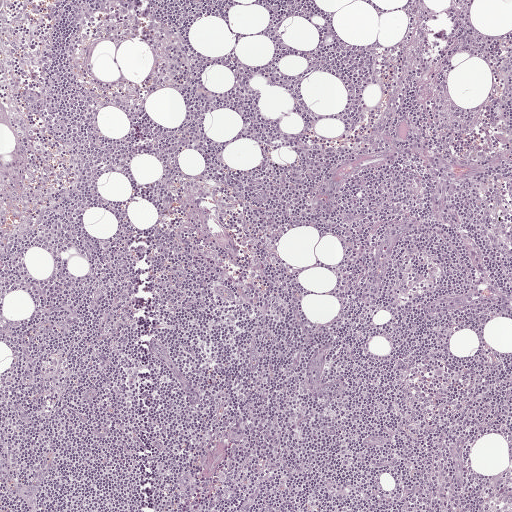
A 1-mm field of an H&E-stained sentinel lymph node from a breast-cancer patient (whole-slide image), shown at about 5×.